Question: 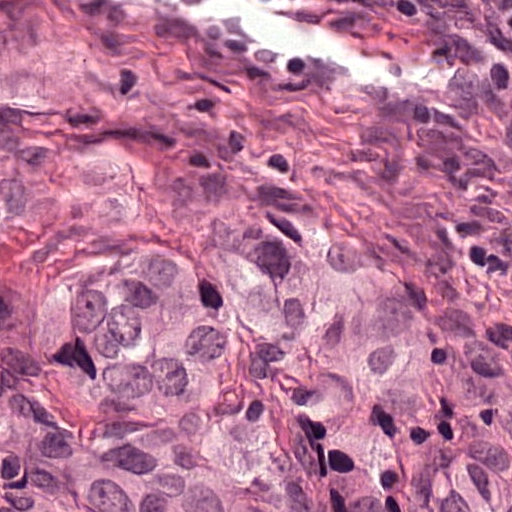
About what magnification does this crop show?

Choices:
 (A) about 20×
 (B) about 10×
 (C) about 40×
 (D) about 5×
 (E) about 2.5×

Answer: (C) about 40×
A 0.12-mm field of an H&E-stained sentinel lymph node from a breast-cancer patient (whole-slide image), shown at about 40×.
The outlined metastatic tumour's edge, as a closed clockwise path of 15 points: (296, 207), (330, 207), (387, 229), (415, 257), (442, 329), (393, 454), (349, 511), (15, 511), (21, 439), (56, 373), (56, 335), (30, 310), (27, 289), (134, 229), (262, 226).
About 40% of this field is tumour.